Question: 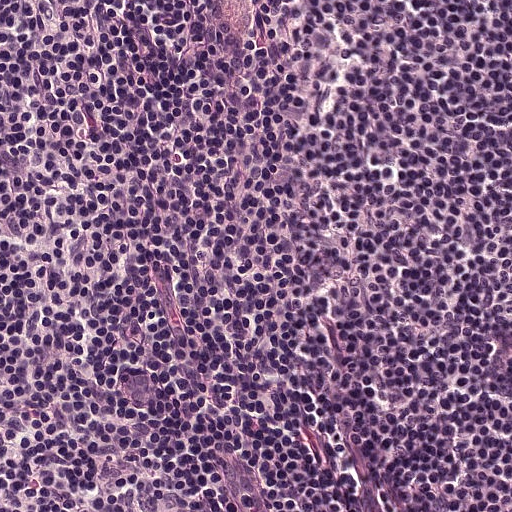
About what magnification does this crop show?

Choices:
 (A) about 20×
 (B) about 5×
 (C) about 2.5×
 (D) about 10×
 (E) about 40×

Answer: (A) about 20×
H&E-stained section of a sentinel lymph node (breast cancer), from a whole-slide image, viewed at about 20×: the field is about 0.25 mm across.